Question: 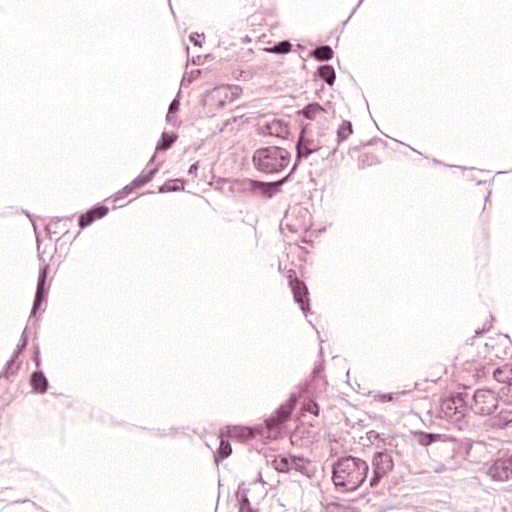
Which magnification is this H&E lymph node field most likely shown at?

Choices:
 (A) about 2.5×
 (B) about 5×
 (C) about 20×
 (D) about 10×
 (E) about 40×

Answer: (E) about 40×
A 0.12-mm field of an H&E-stained sentinel lymph node from a breast-cancer patient (whole-slide image), shown at about 40×.
Three metastatic tumour regions, each outlined as a closed clockwise path in crop pixels (x, y), largest first: region 1: (510, 339), (511, 511), (245, 511), (260, 413), (282, 391), (319, 391), (341, 354), (480, 354); region 2: (295, 110), (375, 110), (378, 137), (372, 153), (357, 167), (304, 203), (302, 210), (288, 213), (265, 212), (229, 196), (236, 180), (257, 155), (265, 132), (295, 114); region 3: (53, 369), (53, 406), (32, 464), (25, 472), (25, 479), (18, 486), (18, 494), (0, 505), (0, 416), (32, 383), (47, 383), (47, 376).
About 20% of the image area is annotated as tumour.